H&E-stained section of a sentinel lymph node (breast cancer), from a whole-slide image, viewed at about 20×: the field is about 0.25 mm across.
Image:
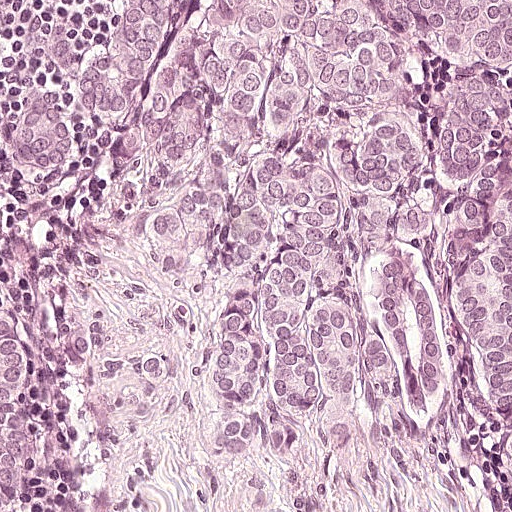
Question:
Does this lymph node field contain metastatic tumour?
Answer:
Yes.
Tumour region outline (a closed clockwise path, crop pixels): (107, 0), (511, 0), (511, 511), (463, 398), (398, 437), (300, 439), (280, 458), (211, 430), (194, 294), (118, 224), (88, 339), (37, 404), (52, 511), (0, 511), (0, 310), (68, 337), (76, 304), (85, 208), (11, 156), (48, 87), (78, 108), (94, 165), (83, 80), (113, 52).
About 70% of this field is tumour.